Image:
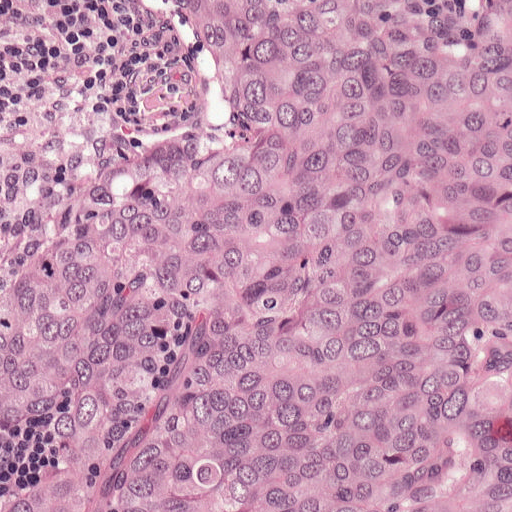
H&E-stained section of a sentinel lymph node (breast cancer), from a whole-slide image, viewed at about 20×: the field is about 0.25 mm across.
Question:
Show where the tumour is in this image.
Answer:
Metastatic tumour outline, simplified to 10 points and listed clockwise in crop pixels (x, y): (131, 0), (511, 0), (511, 511), (0, 511), (0, 456), (44, 436), (0, 424), (0, 177), (162, 138), (180, 66).
About 90% of the image area is annotated as tumour.